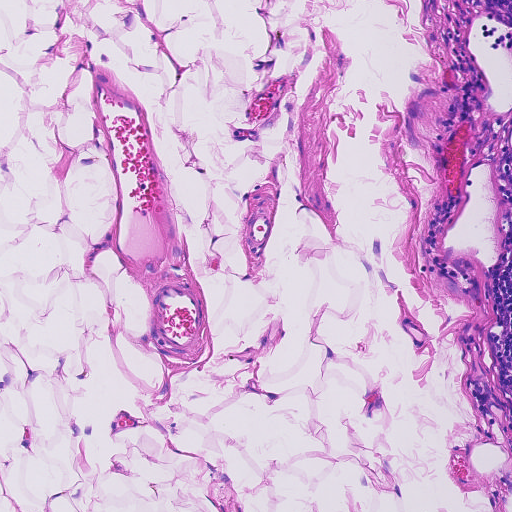
A 0.46-mm field of an H&E-stained sentinel lymph node from a breast-cancer patient (whole-slide image), shown at about 10×.